Lymph node section stained with H&E, from a whole-slide image of a breast-cancer sentinel node. Magnification about 10×, about 0.5 mm across the frame.
Question: 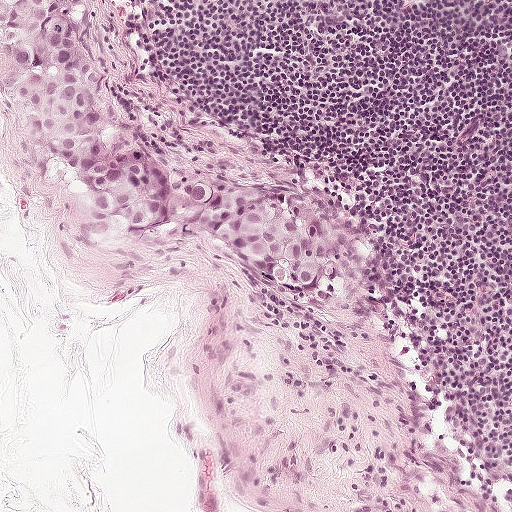
About how much of this crop is taken up by metastatic carcinoma?

Choices:
 (A) about 10% to 20%
 (B) about 25% to 45%
 (C) none: no tumour is outlined
 (D) about 50% or more
 (E) about 5% or less

Answer: (A) about 10% to 20%
About 15% of the field is tumour.
The outlined metastatic tumour's edge, as a closed clockwise path of 16 points: (0, 0), (83, 1), (116, 80), (162, 157), (193, 177), (280, 199), (340, 241), (347, 256), (338, 296), (303, 310), (246, 258), (171, 245), (57, 194), (32, 168), (28, 122), (2, 52).